Image:
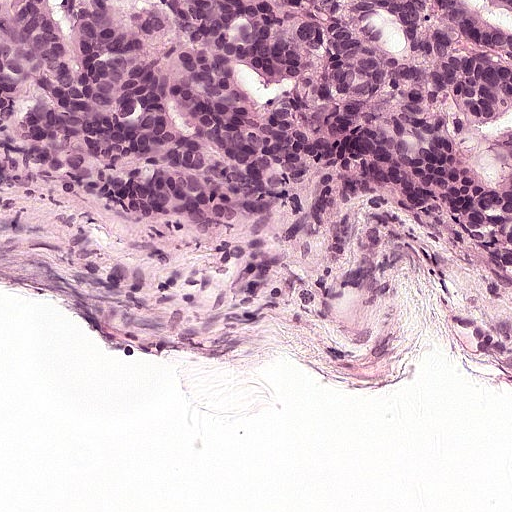
This is a crop of a whole-slide image: an H&E-stained breast-cancer sentinel lymph node section at roughly 20× magnification (the crop spans about 0.25 mm).
Question:
Is any metastatic breast cancer visible in this crop?
Answer:
Yes.
Metastatic tumour outline, simplified to 12 points and listed clockwise in crop pixels (x, y): (0, 0), (511, 0), (511, 302), (476, 275), (438, 220), (406, 221), (356, 245), (232, 252), (186, 237), (118, 190), (44, 170), (7, 142).
The annotated tumour makes up about 45% of the crop.